Question: 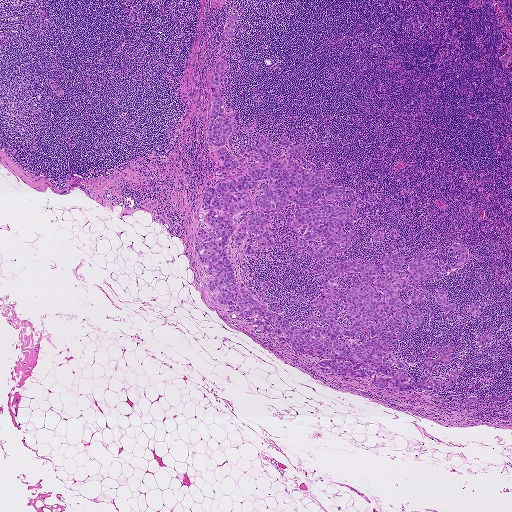
This is a crop of a whole-slide image: an H&E-stained breast-cancer sentinel lymph node section at roughly 2.5× magnification (the crop spans about 1.9 mm).
What fraction of the image area is metastatic tumour?

Choices:
 (A) about 25% to 45%
 (B) none: no tumour is outlined
 (C) about 50% or more
 (D) about 10% to 20%
 (E) about 5% or less

Answer: (D) about 10% to 20%
Boundaries of four metastatic tumour regions, simplified and listed clockwise, largest first: region 1: (232, 12), (237, 14), (237, 21), (234, 26), (234, 39), (227, 39), (223, 28), (227, 16); region 2: (459, 244), (464, 245), (467, 250), (467, 256), (466, 262), (463, 266), (458, 268), (452, 268), (457, 262), (458, 257), (460, 256), (460, 253), (457, 252), (452, 249), (452, 245); region 3: (491, 394), (503, 396), (508, 398), (504, 402), (492, 402), (487, 400), (486, 398), (484, 398), (487, 397); region 4: (485, 332), (487, 334), (491, 332), (492, 332), (492, 338), (488, 341), (482, 344), (476, 344), (482, 334).
One more annotated tumour region covers about 10% of the frame and lies around its centre.
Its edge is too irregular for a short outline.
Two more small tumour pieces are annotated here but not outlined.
About 10% of the field is tumour.